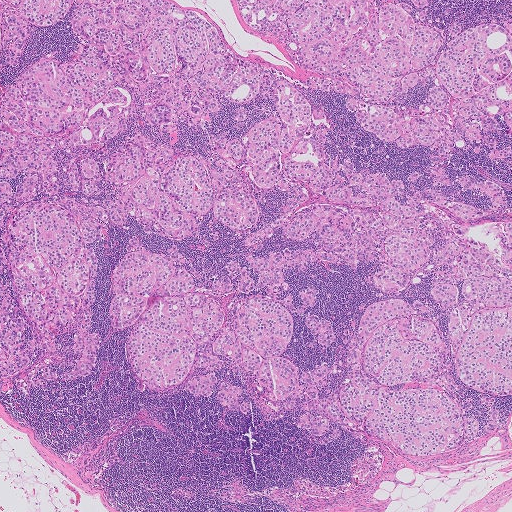
This is a crop of a whole-slide image: an H&E-stained breast-cancer sentinel lymph node section at roughly 2.5× magnification (the crop spans about 2.0 mm).
Boundaries of two metastatic tumour regions, simplified and listed clockwise, largest first: region 1: (0, 0), (200, 12), (238, 58), (324, 107), (324, 150), (511, 218), (511, 395), (457, 372), (429, 263), (401, 292), (371, 287), (370, 263), (287, 272), (335, 322), (322, 347), (294, 317), (299, 368), (338, 349), (351, 309), (433, 305), (454, 387), (483, 420), (441, 453), (361, 427), (327, 446), (291, 411), (136, 388), (106, 314), (109, 271), (131, 235), (208, 278), (241, 253), (208, 234), (218, 220), (183, 239), (128, 225), (104, 239), (100, 368), (2, 400); region 2: (232, 0), (431, 0), (429, 22), (441, 31), (450, 21), (511, 17), (511, 165), (480, 155), (452, 163), (505, 190), (510, 204), (497, 208), (460, 188), (419, 184), (408, 176), (421, 171), (432, 179), (428, 152), (360, 135), (338, 97), (312, 88), (290, 51), (252, 32).
About 70% of this field is tumour.